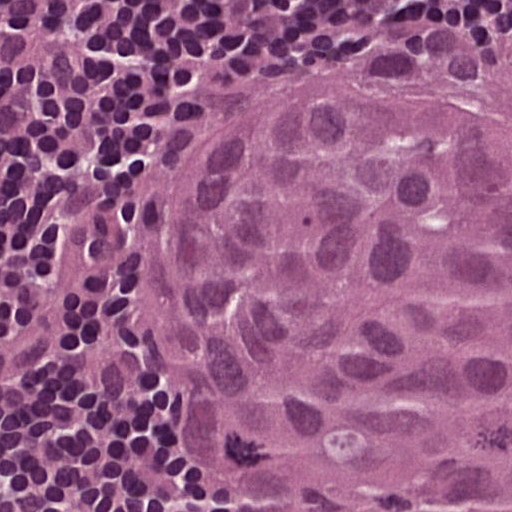
H&E-stained section of a sentinel lymph node (breast cancer), from a whole-slide image, viewed at about 40×: the field is about 0.12 mm across.
The outlined metastatic tumour's edge, as a closed clockwise path of 7 points: (402, 49), (511, 75), (511, 511), (221, 511), (152, 375), (128, 214), (237, 93).
About 60% of the image area is annotated as tumour.